Question: 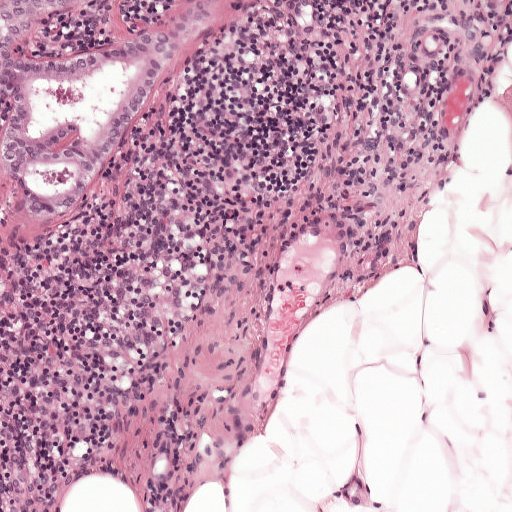
H&E-stained section of a sentinel lymph node (breast cancer), from a whole-slide image, viewed at about 10×: the field is about 0.5 mm across.
Roughly what share of this field is metastatic tumour?

Choices:
 (A) none: no tumour is outlined
 (B) about 25% to 45%
 (C) about 5% or less
 (D) about 10% to 20%
 (E) about 50% or more

Answer: (D) about 10% to 20%
About 15% of the field is tumour.
Tumour region outline (a closed clockwise path, crop pixels): (0, 0), (286, 0), (214, 47), (180, 102), (138, 145), (109, 201), (0, 240).
Question: 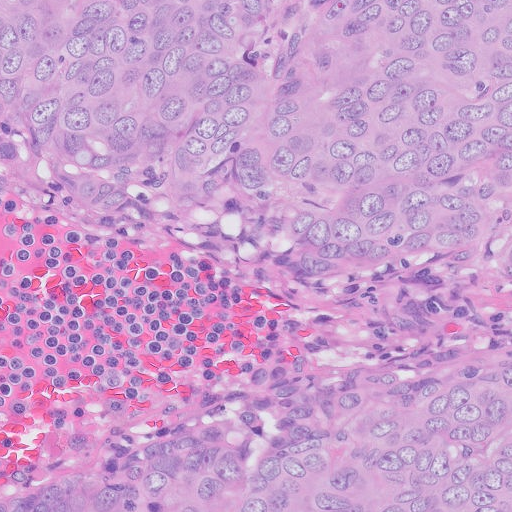
H&E-stained section of a sentinel lymph node (breast cancer), from a whole-slide image, viewed at about 20×: the field is about 0.26 mm across.
Roughly what share of this field is metastatic tumour?

Choices:
 (A) none: no tumour is outlined
 (B) about 25% to 45%
 (C) about 10% to 20%
 (D) about 5% or less
 (E) about 50% or more

Answer: (E) about 50% or more
About 75% of the field is tumour.
Metastatic tumour outline, simplified to 11 points and listed clockwise in crop pixels (x, y): (0, 0), (511, 0), (511, 511), (0, 511), (0, 482), (124, 419), (332, 398), (396, 370), (419, 304), (216, 260), (0, 176).
Question: 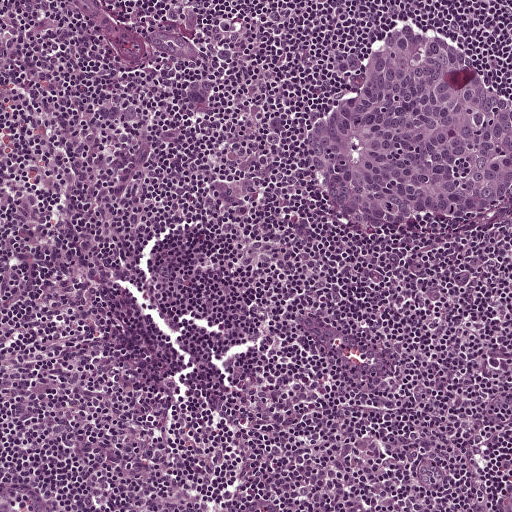
H&E-stained section of a sentinel lymph node (breast cancer), from a whole-slide image, viewed at about 10×: the field is about 0.5 mm across.
Roughly what share of this field is metastatic tumour?

Choices:
 (A) about 50% or more
 (B) about 10% to 20%
 (C) about 5% or less
 (D) about 25% to 45%
 (E) none: no tumour is outlined

Answer: (B) about 10% to 20%
About 15% of the field is tumour.
Three metastatic tumour regions, each outlined as a closed clockwise path in crop pixels (x, y), largest first: region 1: (421, 18), (464, 44), (511, 99), (511, 198), (469, 223), (420, 236), (349, 228), (315, 182), (306, 154), (309, 126), (379, 36); region 2: (511, 457), (511, 511), (496, 511), (494, 503), (494, 478), (509, 460); region 3: (204, 76), (214, 77), (216, 87), (209, 98), (197, 107), (188, 100), (185, 87), (194, 79).
Question: 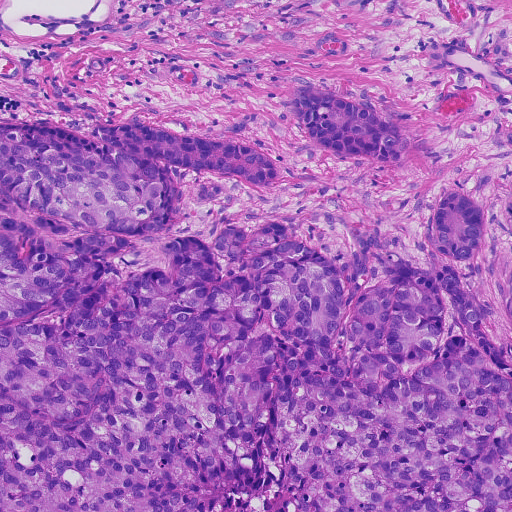
Lymph node section stained with H&E, from a whole-slide image of a breast-cancer sentinel node. Magnification about 10×, about 0.46 mm across the frame.
Roughly what share of this field is metastatic tumour?

Choices:
 (A) about 50% or more
 (B) about 5% or less
 (C) none: no tumour is outlined
 (D) about 10% to 20%
 (E) about 25% to 45%

Answer: (A) about 50% or more
Boundaries of three metastatic tumour regions, simplified and listed clockwise, largest first: region 1: (0, 119), (94, 139), (92, 127), (158, 126), (272, 159), (266, 186), (168, 168), (174, 220), (118, 259), (136, 267), (160, 266), (168, 237), (265, 220), (351, 272), (396, 257), (430, 270), (434, 207), (448, 188), (470, 195), (484, 238), (454, 269), (500, 343), (511, 511), (0, 511); region 2: (298, 85), (317, 86), (334, 92), (386, 116), (402, 126), (411, 142), (404, 158), (385, 162), (349, 158), (315, 144), (292, 118), (288, 100); region 3: (511, 263), (511, 315), (507, 310), (503, 287).
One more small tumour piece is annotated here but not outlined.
About 65% of the field is tumour.